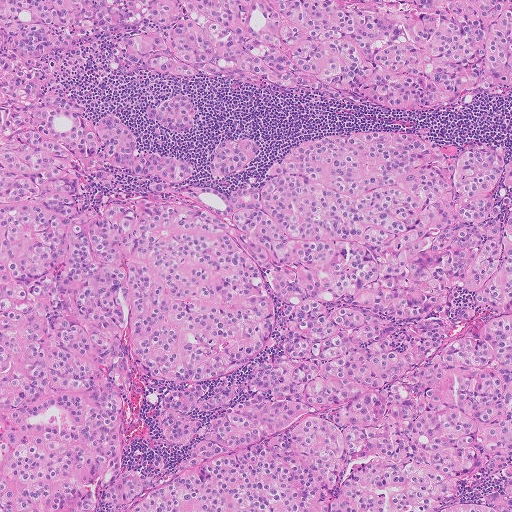
Lymph node section stained with H&E, from a whole-slide image of a breast-cancer sentinel node. Magnification about 5×, about 1.0 mm across the frame.
Three metastatic tumour regions, each outlined as a closed clockwise path in crop pixels (x, y), largest first: region 1: (0, 0), (511, 0), (511, 94), (498, 99), (383, 107), (153, 80), (70, 83), (210, 180), (369, 127), (511, 148), (511, 511), (0, 511); region 2: (243, 131), (263, 142), (253, 168), (228, 179), (212, 179), (204, 163), (216, 137); region 3: (158, 96), (201, 99), (201, 126), (174, 133), (149, 122).
About 95% of the image area is annotated as tumour.